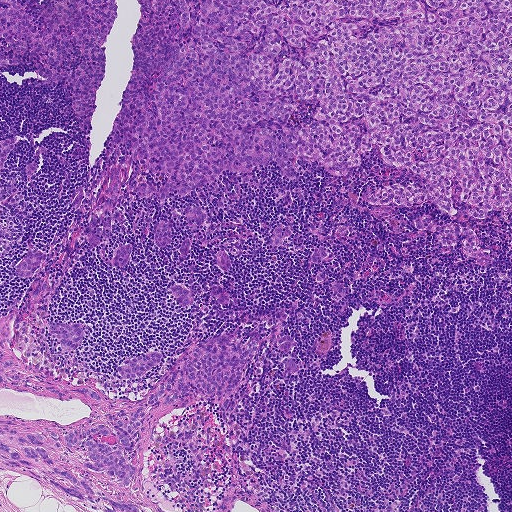
H&E-stained section of a sentinel lymph node (breast cancer), from a whole-slide image, viewed at about 5×: the field is about 0.93 mm across.
Question: Outline the metastatic carcinoma in this image, as closed paths of (x, y) pixel coordinates.
Answer: Outlines of the eight largest metastatic tumour regions, each a closed clockwise path in crop pixels (x, y), largest first: region 1: (511, 0), (511, 220), (495, 209), (475, 219), (456, 196), (450, 216), (430, 201), (368, 206), (388, 184), (431, 182), (373, 145), (347, 177), (297, 158), (292, 177), (268, 162), (140, 198), (142, 182), (160, 188), (165, 173), (141, 171), (126, 141), (108, 147), (138, 3); region 2: (233, 333), (231, 342), (251, 353), (233, 392), (235, 410), (204, 400), (154, 410), (134, 486), (86, 470), (94, 487), (146, 511), (105, 511), (99, 499), (92, 509), (48, 482), (75, 488), (44, 462), (28, 467), (0, 450), (0, 440), (23, 454), (17, 444), (23, 435), (54, 431), (60, 440), (99, 424), (104, 413), (81, 392), (62, 397), (0, 383), (0, 336), (10, 339), (4, 349), (18, 367), (4, 374), (84, 385), (113, 413), (136, 410), (176, 361), (209, 339); region 3: (0, 0), (116, 0), (116, 19), (102, 47), (107, 48), (106, 70), (94, 102), (96, 105), (89, 134), (83, 134), (73, 119), (72, 94), (65, 83), (40, 84), (30, 68), (1, 66); region 4: (418, 216), (424, 217), (438, 224), (456, 223), (468, 227), (478, 234), (480, 246), (491, 251), (490, 263), (484, 264), (477, 263), (466, 257), (464, 252), (464, 240), (460, 235), (455, 238), (454, 244), (448, 246), (442, 246), (434, 231), (416, 228), (415, 221); region 5: (61, 322), (83, 323), (85, 330), (85, 337), (78, 350), (64, 351), (49, 334), (48, 327), (53, 323); region 6: (152, 350), (160, 350), (163, 356), (155, 367), (132, 380), (119, 375), (115, 369), (120, 364); region 7: (30, 250), (38, 250), (43, 254), (43, 260), (29, 277), (21, 278), (15, 273), (15, 266); region 8: (160, 220), (168, 222), (172, 236), (169, 243), (164, 247), (156, 247), (152, 240), (153, 233), (157, 227), (155, 226).
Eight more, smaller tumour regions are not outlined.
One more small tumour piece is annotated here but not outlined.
About 40% of this field is tumour.